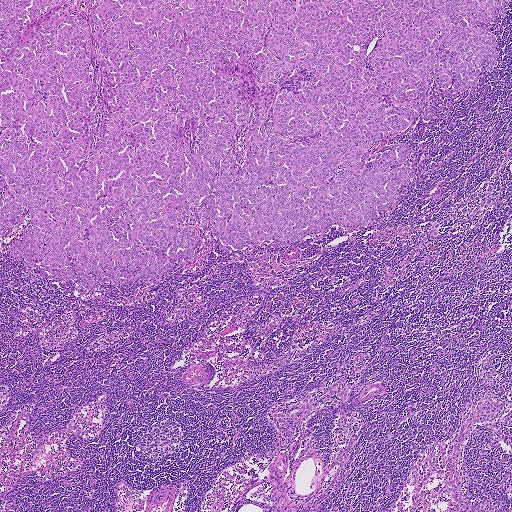
This is a crop of a whole-slide image: an H&E-stained breast-cancer sentinel lymph node section at roughly 2.5× magnification (the crop spans about 1.9 mm).
Metastatic tumour is annotated in this field.
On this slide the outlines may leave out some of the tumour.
Metastatic tumour outline, simplified to 24 points and listed clockwise in crop pixels (x, y): (0, 0), (509, 0), (506, 14), (479, 20), (498, 55), (474, 89), (434, 77), (422, 108), (434, 118), (420, 111), (364, 153), (407, 145), (408, 159), (389, 169), (415, 177), (361, 227), (226, 252), (196, 212), (194, 259), (153, 279), (91, 288), (10, 256), (29, 210), (0, 236).
About 40% of the image area is annotated as tumour.